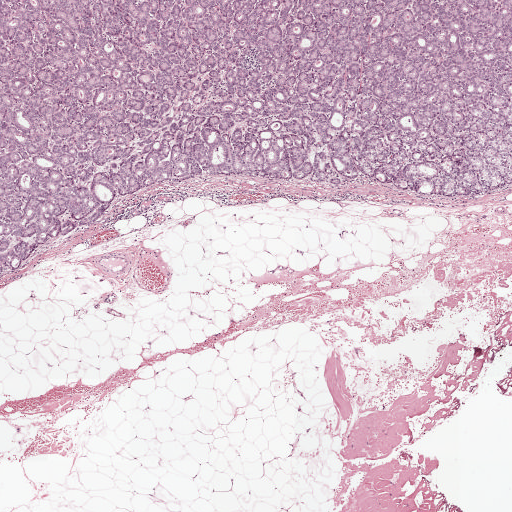
A 2.0-mm field of an H&E-stained sentinel lymph node from a breast-cancer patient (whole-slide image), shown at about 2.5×.
Metastatic tumour outline, simplified to 7 points and listed clockwise in crop pixels (x, y): (0, 0), (511, 0), (510, 187), (447, 198), (365, 180), (166, 182), (4, 275).
About 40% of the image area is annotated as tumour.